Question: 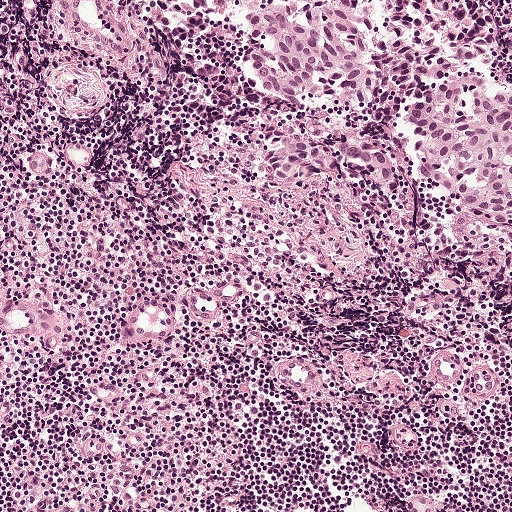
Lymph node section stained with H&E, from a whole-slide image of a breast-cancer sentinel node. Magnification about 10×, about 0.5 mm across the frame.
Roughly what share of this field is metastatic tumour?

Choices:
 (A) about 50% or more
 (B) about 10% to 20%
 (C) about 5% or less
 (D) about 25% to 45%
 (E) none: no tumour is outlined

Answer: (B) about 10% to 20%
About 15% of the field is tumour.
Boundaries of two metastatic tumour regions, simplified and listed clockwise, largest first: region 1: (169, 1), (469, 2), (490, 29), (480, 62), (511, 83), (511, 219), (469, 214), (426, 174), (414, 150), (414, 118), (390, 129), (334, 98), (303, 110), (281, 102), (254, 82), (244, 26); region 2: (288, 130), (302, 130), (323, 140), (377, 143), (395, 155), (396, 166), (392, 182), (385, 188), (380, 188), (345, 170), (310, 172), (300, 176), (274, 175), (268, 167), (267, 155), (273, 148), (284, 142).